Lymph node section stained with H&E, from a whole-slide image of a breast-cancer sentinel node. Magnification about 20×, about 0.23 mm across the frame.
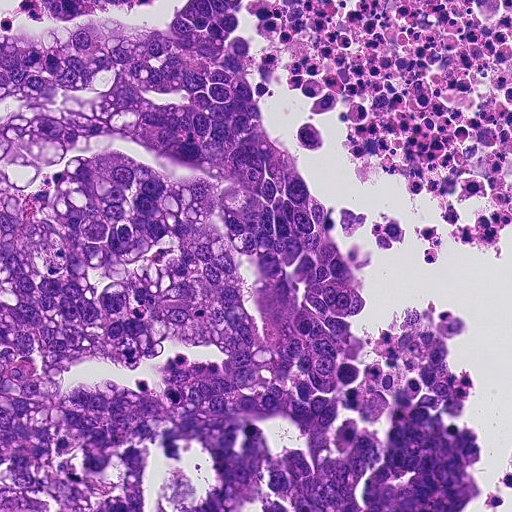
Tumour region outline (a closed clockwise path, crop pixels): (0, 0), (511, 0), (510, 256), (363, 178), (340, 116), (309, 150), (308, 96), (266, 90), (260, 114), (334, 208), (442, 228), (432, 259), (330, 228), (370, 337), (443, 302), (464, 324), (443, 350), (476, 377), (466, 500), (0, 511).
About 90% of the image area is annotated as tumour.